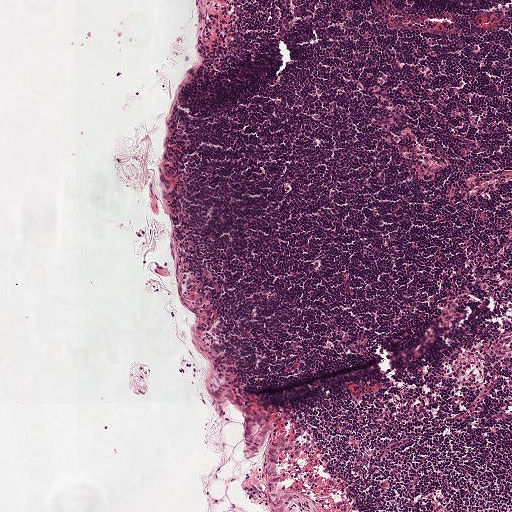
Lymph node section stained with H&E, from a whole-slide image of a breast-cancer sentinel node. Magnification about 5×, about 1 mm across the frame.